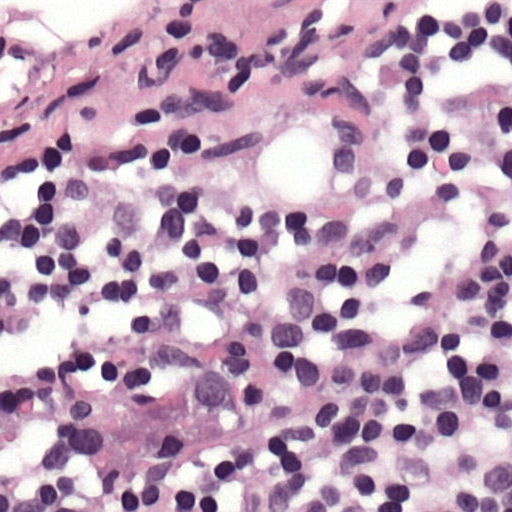
H&E-stained section of a sentinel lymph node (breast cancer), from a whole-slide image, viewed at about 40×: the field is about 0.12 mm across.
One metastatic tumour region; its boundary, reduced to 6 corners and listed clockwise: (240, 366), (252, 400), (209, 445), (122, 462), (104, 419), (193, 367).
About 5% of this field is tumour.